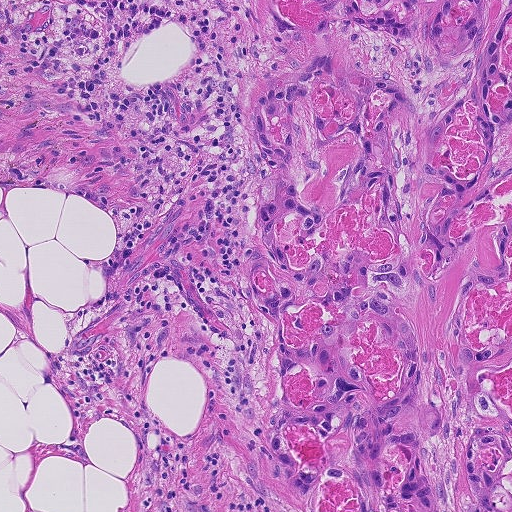
This is a crop of a whole-slide image: an H&E-stained breast-cancer sentinel lymph node section at roughly 10× magnification (the crop spans about 0.46 mm).
One metastatic tumour region; its boundary, reduced to 12 corners and listed clockwise: (254, 0), (511, 0), (511, 511), (293, 511), (248, 478), (282, 387), (270, 315), (237, 280), (270, 168), (243, 128), (244, 104), (274, 66).
Tumour covers about 50% of the frame.